Question: 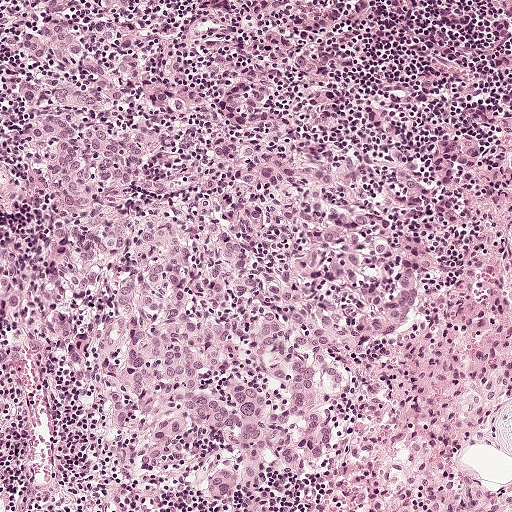
Lymph node section stained with H&E, from a whole-slide image of a breast-cancer sentinel node. Magnification about 10×, about 0.5 mm across the frame.
Estimate the proportion of this field that is metastatic tumour.

Choices:
 (A) about 10% to 20%
 (B) about 25% to 45%
 (C) about 5% or less
 (D) about 50% or more
 (E) none: no tumour is outlined

Answer: (D) about 50% or more
About 60% of the field is tumour.
Metastatic tumour outline, simplified to 24 points and listed clockwise in crop pixels (x, y): (384, 0), (340, 116), (376, 172), (372, 206), (399, 220), (404, 268), (422, 243), (426, 292), (404, 329), (356, 342), (324, 462), (296, 469), (284, 443), (258, 494), (237, 504), (144, 483), (90, 389), (13, 323), (0, 249), (27, 246), (48, 221), (24, 164), (32, 61), (12, 2).